Lymph node section stained with H&E, from a whole-slide image of a breast-cancer sentinel node. Magnification about 20×, about 0.25 mm across the frame.
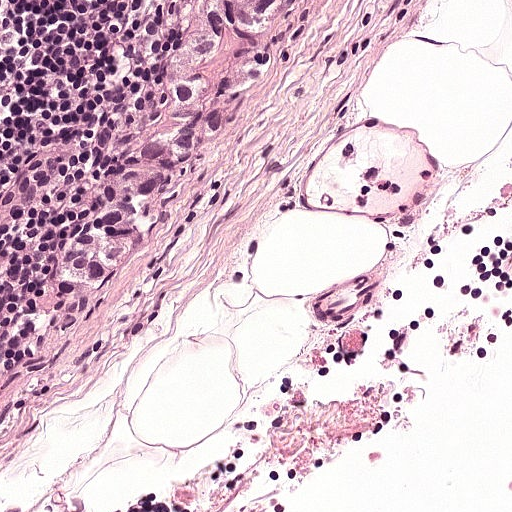
One metastatic tumour region; its boundary, reduced to 12 corners and listed clockwise: (188, 0), (304, 0), (272, 54), (254, 112), (224, 166), (170, 210), (144, 264), (108, 310), (86, 330), (54, 330), (34, 316), (107, 150).
The annotated tumour makes up about 15% of the crop.